Image:
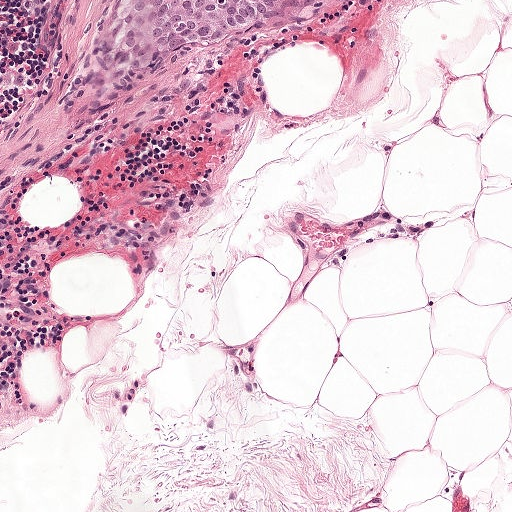
A 0.5-mm field of an H&E-stained sentinel lymph node from a breast-cancer patient (whole-slide image), shown at about 10×.
Question:
Which parts of this field are metastatic tumour? Answer with the outline of each region, in pixels.
Answer:
Tumour region outline (a closed clockwise path, crop pixels): (313, 0), (308, 6), (274, 17), (250, 32), (194, 46), (170, 56), (134, 81), (123, 84), (101, 83), (104, 45), (135, 1).
The annotated tumour makes up about 5% of the crop.